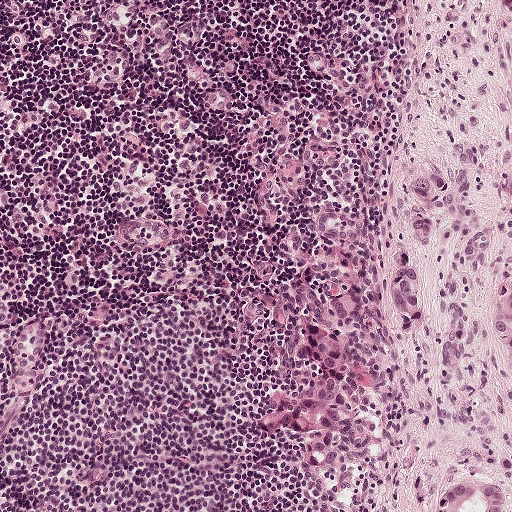
H&E-stained section of a sentinel lymph node (breast cancer), from a whole-slide image, viewed at about 10×: the field is about 0.5 mm across.
Metastatic tumour is annotated in this field.
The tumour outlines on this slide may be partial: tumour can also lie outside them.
Outlines of six tumour regions, largest first (closed clockwise paths, crop pixels): region 1: (325, 283), (358, 296), (363, 324), (344, 338), (344, 364), (354, 405), (369, 425), (370, 447), (356, 470), (310, 466), (306, 458), (311, 441), (268, 426), (277, 398), (326, 377), (284, 357), (302, 332), (289, 298), (291, 288), (313, 288), (320, 303); region 2: (398, 247), (406, 248), (422, 278), (423, 318), (418, 332), (411, 338), (403, 338), (398, 336), (391, 320), (387, 277), (399, 253); region 3: (484, 478), (500, 485), (510, 494), (511, 511), (434, 511), (442, 492), (464, 480); region 4: (438, 173), (446, 186), (446, 195), (437, 203), (434, 209), (432, 238), (427, 248), (421, 251), (417, 248), (406, 223), (407, 198), (412, 184), (418, 176); region 5: (511, 296), (511, 385), (504, 377), (497, 366), (496, 366), (490, 352), (491, 338), (493, 330), (504, 311), (505, 307), (509, 303); region 6: (495, 0), (511, 0), (511, 67), (510, 63), (510, 55), (508, 47), (505, 40), (504, 35), (502, 29), (502, 24), (499, 12), (498, 12), (497, 6), (495, 2).
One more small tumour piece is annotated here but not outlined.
The annotated tumour makes up about 10% of the crop.